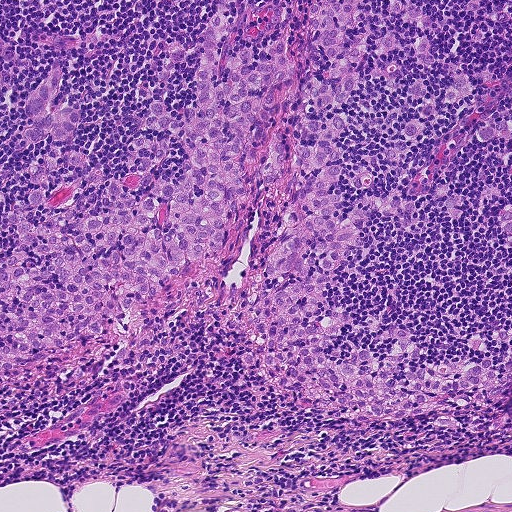
Lymph node section stained with H&E, from a whole-slide image of a breast-cancer sentinel node. Magnification about 10×, about 0.46 mm across the frame.
This field holds annotated metastatic tumour.
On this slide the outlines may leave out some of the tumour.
The outlined metastatic tumour's edge, as a closed clockwise path of 24 points: (0, 0), (511, 0), (511, 250), (493, 212), (470, 205), (456, 228), (434, 213), (416, 233), (380, 222), (336, 304), (361, 318), (386, 303), (386, 325), (425, 359), (470, 358), (461, 337), (509, 322), (511, 392), (423, 422), (325, 423), (257, 388), (214, 324), (174, 316), (0, 386).
About 70% of the image area is annotated as tumour.